Image:
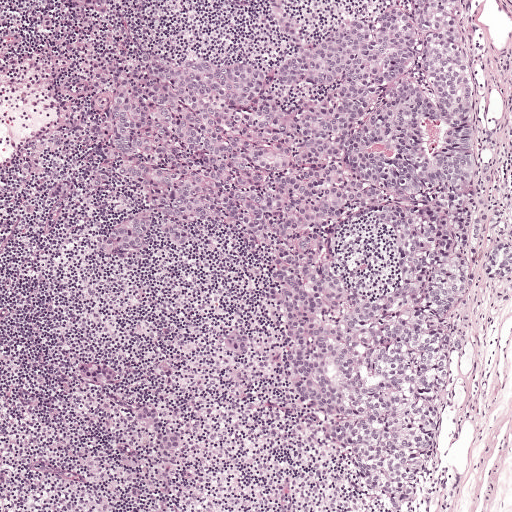
H&E-stained section of a sentinel lymph node (breast cancer), from a whole-slide image, viewed at about 5×: the field is about 1 mm across.
Question:
Outline the metastatic carcinoma in this image, as closed paths of (x, y) pixel coordinates.
Answer:
Boundaries of seven metastatic tumour regions, simplified and listed clockwise, largest first: region 1: (261, 0), (289, 0), (312, 34), (381, 0), (466, 0), (473, 231), (488, 215), (446, 438), (406, 511), (364, 491), (298, 407), (280, 336), (238, 357), (220, 345), (238, 323), (257, 341), (277, 330), (277, 306), (254, 298), (266, 245), (204, 219), (178, 254), (154, 210), (156, 245), (111, 262), (106, 229), (146, 195), (112, 169), (21, 211), (92, 163), (80, 142), (16, 178), (23, 157), (102, 120), (81, 70), (146, 47), (277, 56); region 2: (81, 356), (92, 356), (116, 363), (123, 374), (118, 385), (121, 397), (132, 403), (143, 399), (153, 403), (160, 412), (160, 430), (182, 430), (186, 435), (185, 454), (181, 463), (157, 461), (161, 488), (165, 501), (175, 511), (143, 511), (161, 501), (154, 458), (122, 470), (112, 462), (107, 452), (111, 441), (122, 439), (143, 454), (154, 456), (156, 433), (133, 427), (131, 414), (124, 405), (113, 397), (75, 383), (66, 374), (69, 361); region 3: (506, 242), (511, 247), (511, 269), (509, 274), (501, 279), (486, 274), (484, 265), (489, 247); region 4: (69, 0), (116, 0), (112, 10), (86, 11), (73, 8); region 5: (492, 163), (493, 182), (485, 184), (483, 173), (484, 164); region 6: (174, 367), (174, 381), (170, 385), (165, 385), (166, 369); region 7: (497, 291), (505, 293), (511, 297), (505, 302), (495, 298).
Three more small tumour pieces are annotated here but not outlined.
The annotated tumour makes up about 50% of the crop.